This is a crop of a whole-slide image: an H&E-stained breast-cancer sentinel lymph node section at roughly 2.5× magnification (the crop spans about 2.0 mm).
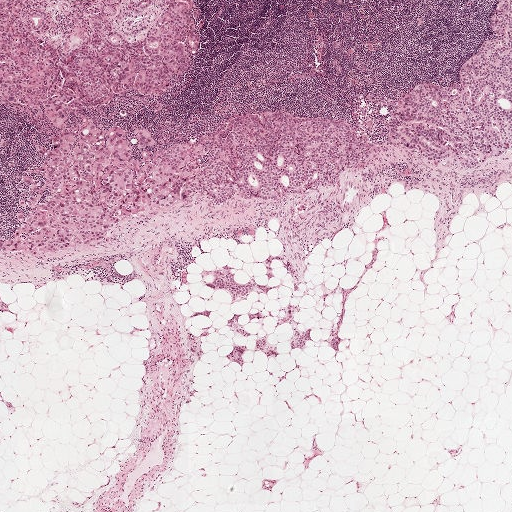
Question: Where is the metastatic tumour in this field? Give each region's outline as (x, y) pixel points.
Answer: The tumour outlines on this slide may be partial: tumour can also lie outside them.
Outlines of eight tumour regions, largest first (closed clockwise paths, crop pixels): region 1: (0, 0), (194, 0), (200, 44), (170, 90), (82, 110), (125, 131), (132, 160), (254, 108), (347, 123), (380, 150), (333, 186), (202, 193), (29, 254), (0, 238), (33, 214), (22, 176), (44, 185), (39, 150), (60, 134), (43, 105), (0, 103); region 2: (498, 0), (511, 0), (511, 150), (473, 172), (456, 170), (395, 146), (387, 133), (387, 120), (400, 96), (415, 85), (434, 83), (444, 88), (458, 84), (456, 73), (461, 62), (476, 53), (491, 31); region 3: (229, 264), (236, 268), (230, 271), (234, 273), (234, 280), (239, 284), (246, 283), (253, 278), (256, 283), (268, 285), (272, 287), (272, 290), (268, 294), (259, 295), (252, 290), (232, 303), (232, 293), (223, 289), (209, 288), (203, 283), (211, 280), (215, 270); region 4: (147, 128), (155, 141), (156, 146), (145, 149), (139, 148), (134, 132), (136, 129); region 5: (296, 329), (303, 332), (310, 329), (311, 340), (306, 342), (303, 349), (291, 349), (289, 344), (295, 336); region 6: (233, 345), (243, 346), (246, 347), (242, 357), (243, 362), (241, 368), (240, 365), (234, 362), (231, 362), (225, 356), (231, 352); region 7: (233, 314), (240, 315), (237, 319), (237, 323), (239, 326), (242, 327), (245, 330), (251, 335), (251, 338), (247, 338), (241, 336), (226, 326), (227, 322), (231, 320), (233, 317); region 8: (327, 203), (335, 209), (336, 215), (333, 222), (324, 224), (321, 224), (323, 216), (323, 206).
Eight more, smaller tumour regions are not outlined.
The annotated tumour makes up about 25% of the crop.